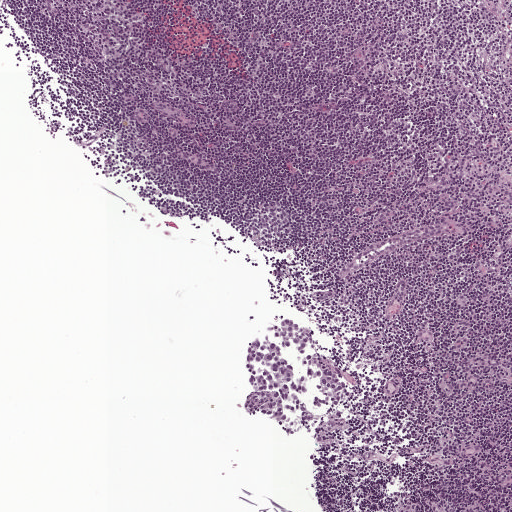
A 1-mm field of an H&E-stained sentinel lymph node from a breast-cancer patient (whole-slide image), shown at about 5×.
One metastatic tumour region; its boundary, reduced to 19 corners and listed clockwise: (288, 317), (306, 321), (314, 333), (324, 362), (336, 369), (345, 381), (345, 396), (338, 409), (326, 407), (312, 416), (309, 436), (301, 433), (288, 436), (268, 418), (246, 414), (244, 400), (251, 389), (245, 355), (274, 322).
Tumour covers about 5% of the frame.